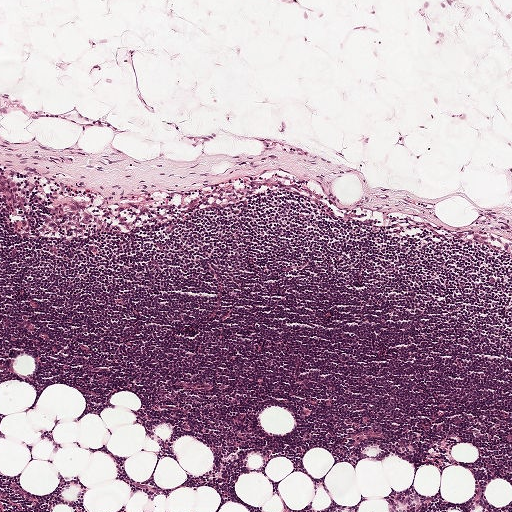
Lymph node section stained with H&E, from a whole-slide image of a breast-cancer sentinel node. Magnification about 5×, about 1 mm across the frame.
Question: Does this lymph node field contain metastatic tumour?
Answer: No, this field holds no outlined metastasis.